This is a crop of a whole-slide image: an H&E-stained breast-cancer sentinel lymph node section at roughly 2.5× magnification (the crop spans about 1.9 mm).
Question: 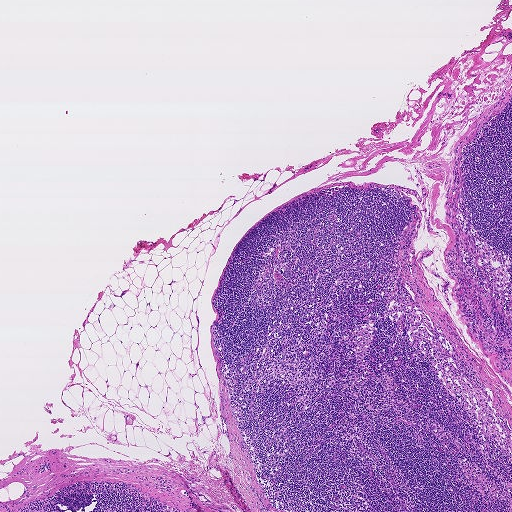
Roughly what share of this field is metastatic tumour?

Choices:
 (A) none: no tumour is outlined
 (B) about 10% to 20%
 (C) about 5% or less
 (D) about 25% to 45%
 (E) about 50% or more

Answer: (A) none: no tumour is outlined
No metastatic tumour is outlined in this field.